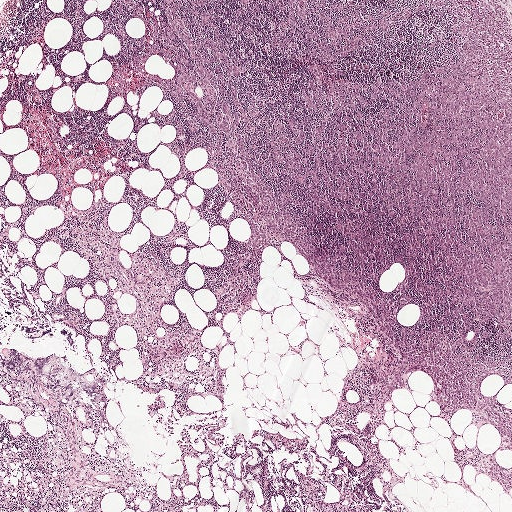
A 2.0-mm field of an H&E-stained sentinel lymph node from a breast-cancer patient (whole-slide image), shown at about 2.5×.
Metastatic tumour is annotated in this field.
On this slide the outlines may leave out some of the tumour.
Tumour region outline (a closed clockwise path, crop pixels): (111, 0), (511, 5), (511, 384), (480, 390), (511, 410), (495, 456), (511, 490), (478, 472), (499, 434), (428, 401), (426, 374), (356, 392), (386, 354), (291, 243), (265, 243), (244, 305), (252, 229), (214, 169), (172, 184), (176, 134), (152, 114), (173, 102), (110, 95).
About 40% of the image area is annotated as tumour.